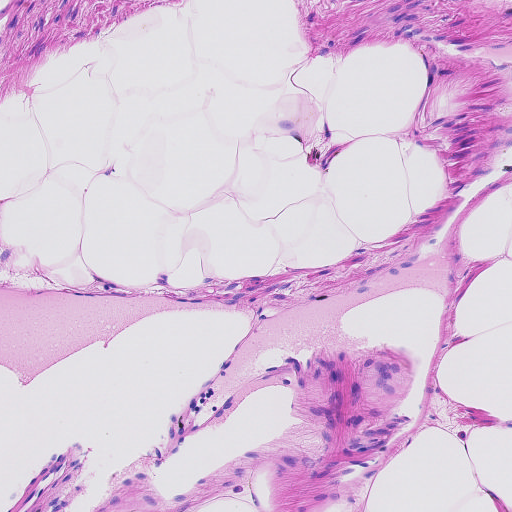
This is a crop of a whole-slide image: an H&E-stained breast-cancer sentinel lymph node section at roughly 10× magnification (the crop spans about 0.46 mm).